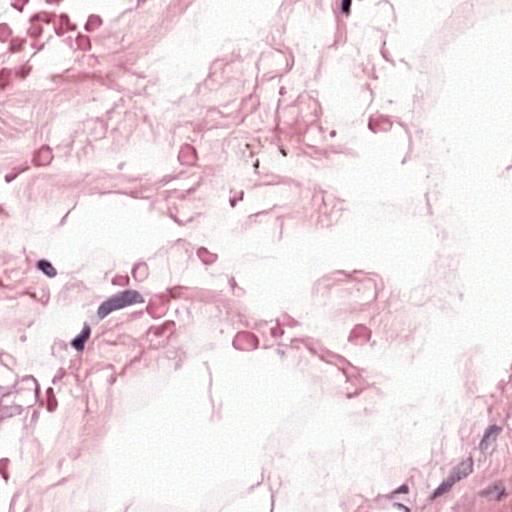
A 0.12-mm field of an H&E-stained sentinel lymph node from a breast-cancer patient (whole-slide image), shown at about 40×.
Tumour region outline (a closed clockwise path, crop pixels): (0, 391), (41, 399), (0, 453).
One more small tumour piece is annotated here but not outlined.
The annotated tumour makes up under 5% of the crop.